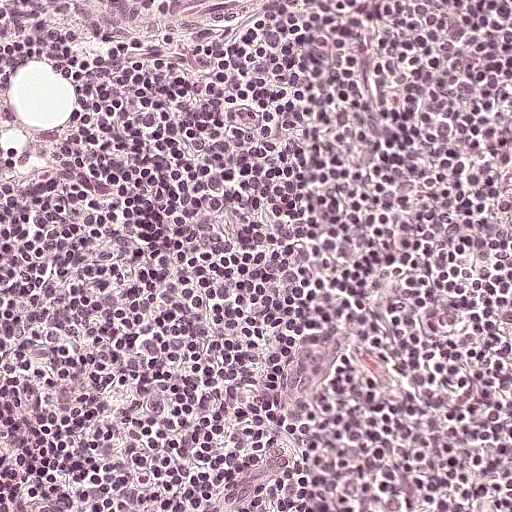
H&E-stained section of a sentinel lymph node (breast cancer), from a whole-slide image, viewed at about 20×: the field is about 0.25 mm across.